Image:
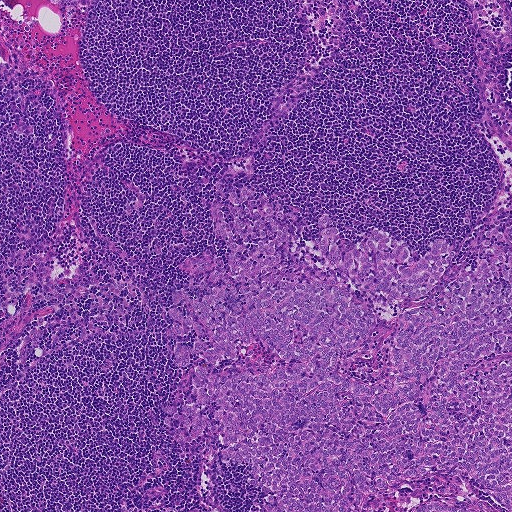
H&E-stained section of a sentinel lymph node (breast cancer), from a whole-slide image, viewed at about 5×: the field is about 0.93 mm across.
Question:
Is any metastatic breast cancer visible in this crop?
Answer:
Yes.
One metastatic tumour region; its boundary, reduced to 23 corners and listed clockwise: (214, 183), (415, 261), (444, 238), (410, 305), (434, 300), (475, 268), (488, 231), (511, 240), (511, 511), (467, 480), (443, 499), (486, 511), (252, 511), (251, 466), (181, 458), (162, 406), (205, 363), (172, 352), (208, 340), (166, 314), (215, 267), (183, 258), (225, 267).
The annotated tumour makes up about 35% of the crop.